Question: 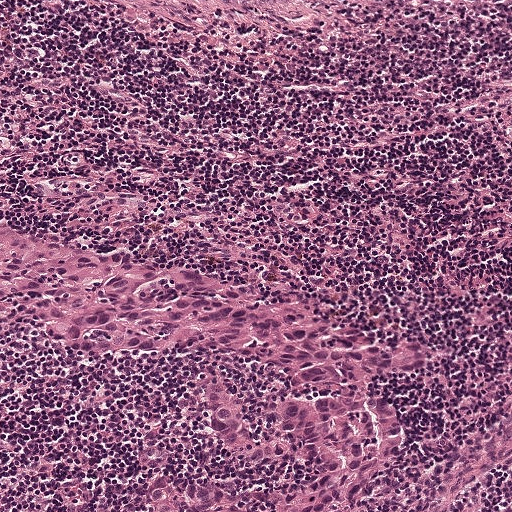
Lymph node section stained with H&E, from a whole-slide image of a breast-cancer sentinel node. Magnification about 10×, about 0.5 mm across the frame.
About how much of this crop is taken up by metastatic carcinoma?

Choices:
 (A) about 5% or less
 (B) none: no tumour is outlined
 (C) about 50% or more
 (D) about 10% to 20%
 (E) about 25% to 45%

Answer: (E) about 25% to 45%
About 35% of the field is tumour.
Outlines of two tumour regions, largest first (closed clockwise paths, crop pixels): region 1: (0, 204), (70, 236), (235, 274), (352, 327), (416, 342), (418, 363), (385, 364), (398, 464), (380, 490), (336, 510), (0, 511); region 2: (511, 492), (511, 511), (451, 511), (456, 508), (467, 503), (478, 500), (486, 497), (501, 494), (506, 494).